Question: 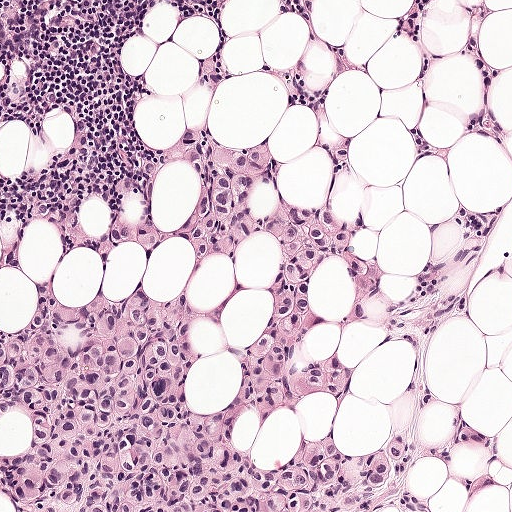
This is a crop of a whole-slide image: an H&E-stained breast-cancer sentinel lymph node section at roughly 10× magnification (the crop spans about 0.5 mm).
Estimate the proportion of this field that is metastatic tumour.

Choices:
 (A) about 25% to 45%
 (B) about 10% to 20%
 (C) about 5% or less
 (D) about 50% or more
 (E) none: no tumour is outlined

Answer: (A) about 25% to 45%
About 45% of the field is tumour.
The outlined metastatic tumour's edge, as a closed clockwise path of 38 points: (264, 136), (376, 270), (372, 317), (308, 328), (320, 360), (356, 367), (337, 406), (362, 450), (400, 386), (378, 330), (446, 209), (496, 197), (480, 264), (511, 246), (511, 264), (428, 330), (413, 416), (432, 438), (464, 406), (493, 441), (492, 492), (0, 511), (0, 322), (32, 299), (0, 258), (0, 233), (26, 217), (10, 265), (72, 303), (178, 288), (183, 400), (224, 401), (277, 241), (214, 258), (68, 230), (114, 206), (103, 180), (129, 156).